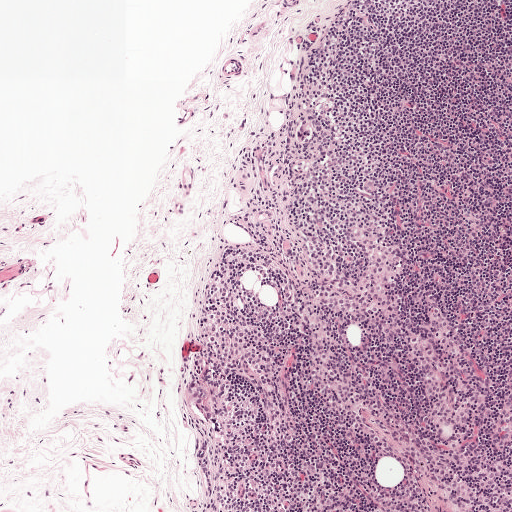
This is a crop of a whole-slide image: an H&E-stained breast-cancer sentinel lymph node section at roughly 5× magnification (the crop spans about 1 mm).
Question: Outline the metastatic carcinoma in this image, as closed paths of (x, y) pixel coordinates.
Answer: Outlines of two tumour regions, largest first (closed clockwise paths, crop pixels): region 1: (196, 376), (203, 378), (210, 386), (209, 402), (213, 416), (208, 419), (190, 406), (183, 393), (184, 385), (189, 379); region 2: (305, 119), (310, 123), (312, 132), (311, 140), (306, 143), (301, 143), (298, 140), (298, 126).
The annotated tumour makes up under 5% of the crop.